Question: 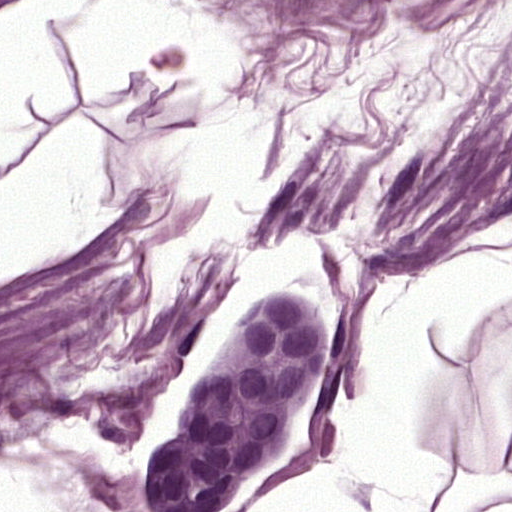
Which magnification is this H&E lymph node field most likely shown at?

Choices:
 (A) about 10×
 (B) about 40×
 (C) about 2.5×
 (D) about 5×
 (E) about 20×

Answer: (B) about 40×
This is a crop of a whole-slide image: an H&E-stained breast-cancer sentinel lymph node section at roughly 40× magnification (the crop spans about 0.12 mm).
Tumour region outline (a closed clockwise path, crop pixels): (284, 283), (315, 289), (330, 340), (315, 407), (276, 474), (231, 511), (162, 511), (146, 474), (179, 371), (232, 310).
Tumour covers about 10% of the frame.